A 1-mm field of an H&E-stained sentinel lymph node from a breast-cancer patient (whole-slide image), shown at about 5×.
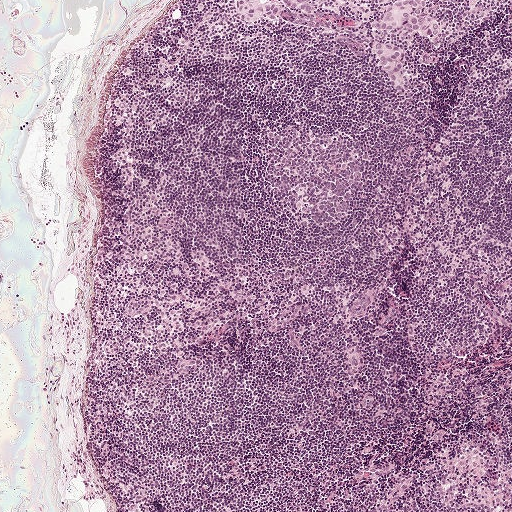
Question: Is there metastatic carcinoma in this field?
Answer: Yes.
Three metastatic tumour regions, each outlined as a closed clockwise path in crop pixels (x, y), largest first: region 1: (425, 0), (426, 15), (435, 18), (439, 24), (437, 35), (431, 38), (425, 38), (403, 28), (393, 32), (382, 31), (380, 21), (384, 13), (399, 1); region 2: (235, 0), (309, 0), (303, 2), (294, 10), (280, 13), (276, 22), (249, 22), (238, 17); region 3: (371, 40), (395, 46), (403, 50), (403, 84), (401, 91), (393, 88), (374, 51), (366, 46).
Tumour covers under 5% of the frame.